Question: 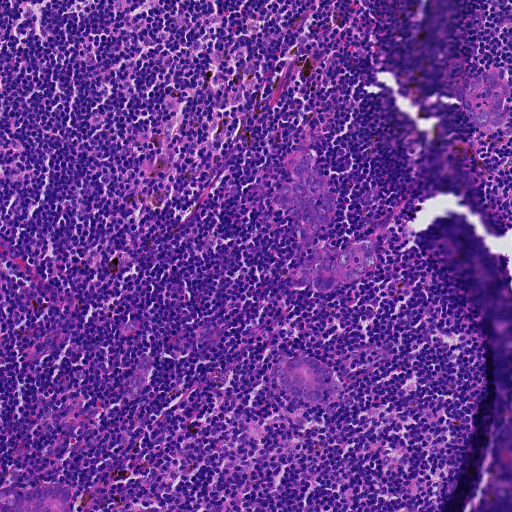
H&E-stained section of a sentinel lymph node (breast cancer), from a whole-slide image, viewed at about 10×: the field is about 0.46 mm across.
What fraction of the image area is metastatic tumour?

Choices:
 (A) about 25% to 45%
 (B) about 5% or less
 (C) about 10% to 20%
 (D) none: no tumour is outlined
 (E) about 50% or more

Answer: (B) about 5% or less
About 5% of the field is tumour.
Five metastatic tumour regions, each outlined as a closed clockwise path in crop pixels (x, y), largest first: region 1: (304, 150), (314, 151), (337, 196), (336, 206), (315, 240), (334, 246), (336, 256), (370, 236), (376, 246), (376, 266), (332, 290), (303, 288), (295, 270), (320, 250), (311, 244), (302, 249), (291, 219), (274, 206), (272, 195), (288, 181), (293, 173), (290, 164); region 2: (500, 64), (509, 70), (511, 77), (511, 98), (506, 106), (504, 126), (496, 132), (476, 130), (466, 114), (456, 85), (474, 77), (490, 65); region 3: (301, 355), (320, 360), (342, 380), (342, 390), (335, 398), (314, 402), (294, 398), (284, 393), (276, 386), (271, 377), (274, 367), (291, 356); region 4: (43, 484), (64, 484), (73, 490), (75, 500), (72, 510), (70, 511), (0, 511), (0, 488), (3, 486), (24, 490); region 5: (143, 354), (152, 358), (142, 386), (140, 396), (134, 402), (126, 396), (126, 386).
Question: 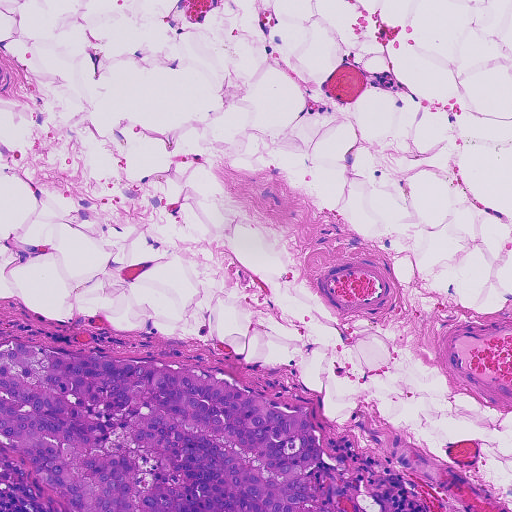
This is a crop of a whole-slide image: an H&E-stained breast-cancer sentinel lymph node section at roughly 10× magnification (the crop spans about 0.46 mm).
What fraction of the image area is metastatic tumour?

Choices:
 (A) about 25% to 45%
 (B) none: no tumour is outlined
 (C) about 5% or less
 (D) about 50% or more
 (E) about 10% to 20%

Answer: (E) about 10% to 20%
About 15% of the field is tumour.
Tumour region outline (a closed clockwise path, crop pixels): (14, 339), (195, 372), (280, 411), (305, 411), (323, 449), (304, 478), (309, 498), (299, 507), (326, 511), (72, 511), (0, 440), (0, 347).
Question: 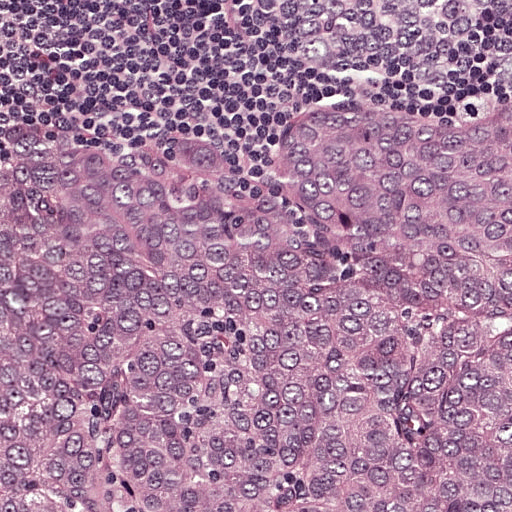
Lymph node section stained with H&E, from a whole-slide image of a breast-cancer sentinel node. Magnification about 20×, about 0.25 mm across the frame.
What fraction of the image area is metastatic tumour?

Choices:
 (A) about 5% or less
 (B) about 25% to 45%
 (C) about 10% to 20%
 (D) about 50% or more
 (E) none: no tumour is outlined

Answer: (D) about 50% or more
About 75% of the field is tumour.
One metastatic tumour region; its boundary, reduced to 8 corners and listed clockwise: (340, 94), (511, 96), (511, 511), (0, 511), (0, 146), (26, 117), (102, 136), (224, 134).
Question: 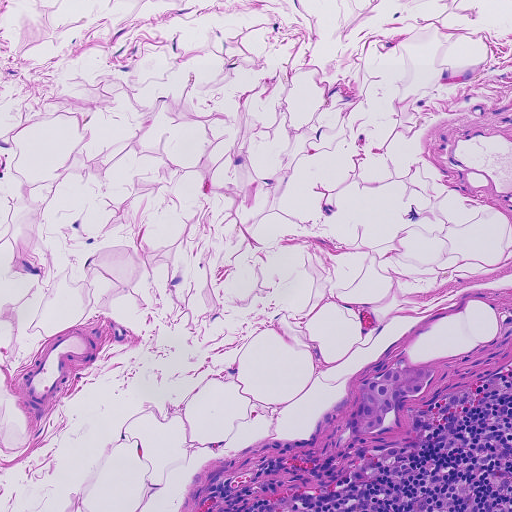
A 0.46-mm field of an H&E-stained sentinel lymph node from a breast-cancer patient (whole-slide image), shown at about 10×.
What fraction of the image area is metastatic tumour?

Choices:
 (A) about 50% or more
 (B) none: no tumour is outlined
 (C) about 10% to 20%
 (D) about 5% or less
 (E) about 25% to 45%

Answer: (D) about 5% or less
Under 5% of the field is tumour.
The outlined metastatic tumour's edge, as a closed clockwise path of 17 points: (411, 364), (437, 368), (434, 378), (428, 382), (424, 392), (416, 397), (408, 397), (400, 403), (381, 428), (358, 436), (348, 434), (344, 429), (344, 419), (356, 394), (356, 380), (384, 374), (390, 368).